Question: 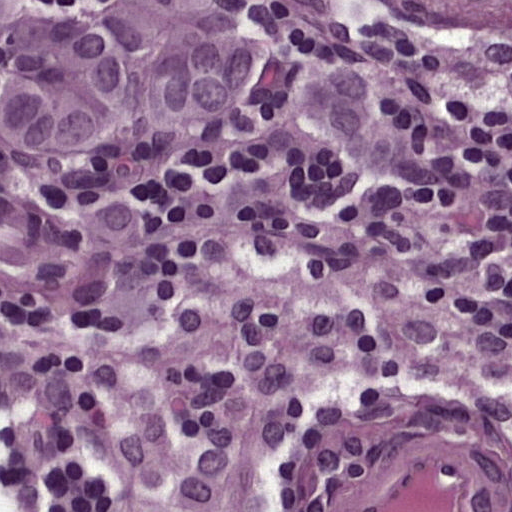
Which magnification is this H&E lymph node field most likely shown at?

Choices:
 (A) about 10×
 (B) about 5×
 (C) about 20×
 (D) about 40×
 (E) about 2.5×

Answer: (D) about 40×
This is a crop of a whole-slide image: an H&E-stained breast-cancer sentinel lymph node section at roughly 40× magnification (the crop spans about 0.12 mm).
Metastatic tumour outline, simplified to 11 points and listed clockwise in crop pixels (x, y): (118, 0), (254, 0), (270, 41), (249, 92), (183, 128), (122, 121), (82, 152), (21, 154), (0, 127), (0, 41), (43, 18).
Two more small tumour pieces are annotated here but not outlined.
Tumour covers about 15% of the frame.